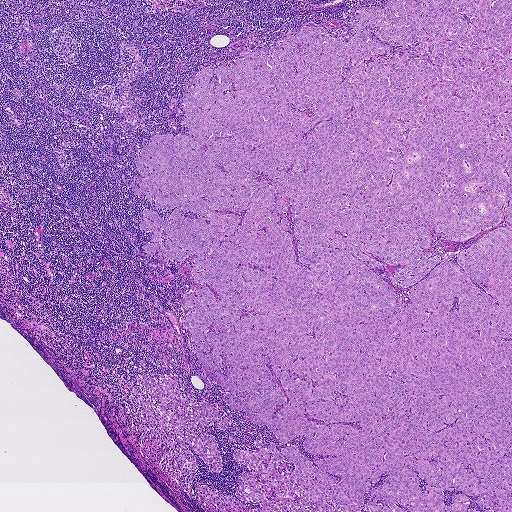
Lymph node section stained with H&E, from a whole-slide image of a breast-cancer sentinel node. Magnification about 2.5×, about 1.9 mm across the frame.
This field holds annotated metastatic tumour.
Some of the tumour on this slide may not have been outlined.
Boundaries of two metastatic tumour regions, simplified and listed clockwise, largest first: region 1: (511, 0), (511, 511), (205, 511), (200, 485), (262, 508), (234, 492), (233, 451), (257, 439), (339, 457), (224, 403), (182, 324), (197, 257), (143, 251), (143, 211), (177, 208), (135, 193), (134, 158), (190, 136), (203, 69), (217, 88), (215, 68), (302, 26), (350, 40), (362, 8); region 2: (143, 374), (154, 381), (161, 375), (174, 374), (178, 382), (178, 396), (191, 409), (194, 403), (203, 401), (211, 405), (219, 417), (227, 418), (227, 427), (224, 430), (216, 426), (216, 421), (211, 426), (198, 422), (200, 434), (214, 435), (216, 439), (222, 471), (210, 468), (186, 444), (199, 465), (191, 495), (166, 475), (160, 462), (172, 449), (152, 435), (133, 394), (134, 385), (161, 414), (144, 387).
The annotated tumour makes up about 60% of the crop.